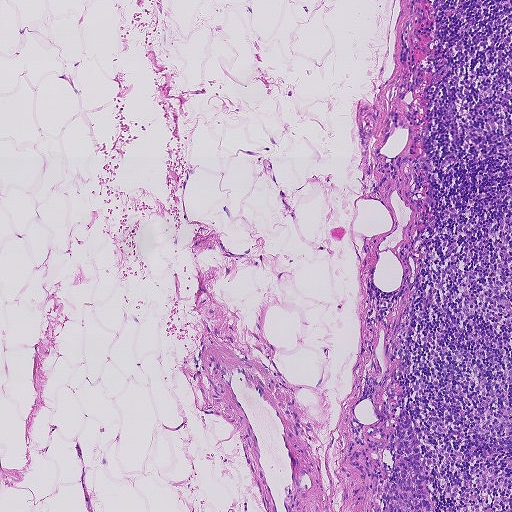
Lymph node section stained with H&E, from a whole-slide image of a breast-cancer sentinel node. Magnification about 5×, about 0.93 mm across the frame.
The outlined metastatic tumour's edge, as a closed clockwise path of 10 points: (406, 408), (418, 438), (430, 504), (430, 511), (380, 511), (384, 505), (381, 495), (393, 469), (399, 412), (400, 409).
Under 5% of this field is tumour.